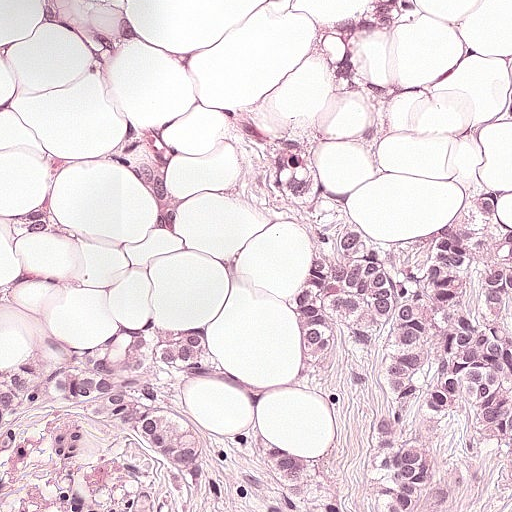
Lymph node section stained with H&E, from a whole-slide image of a breast-cancer sentinel node. Magnification about 20×, about 0.25 mm across the frame.
The outlined metastatic tumour's edge, as a closed clockwise path of 22 points: (416, 0), (320, 144), (324, 188), (401, 233), (460, 188), (510, 216), (511, 511), (0, 511), (0, 370), (36, 336), (198, 322), (260, 410), (190, 398), (194, 424), (318, 450), (270, 210), (225, 185), (246, 146), (296, 131), (306, 64), (290, 31), (316, 7).
About 50% of the image area is annotated as tumour.